Question: 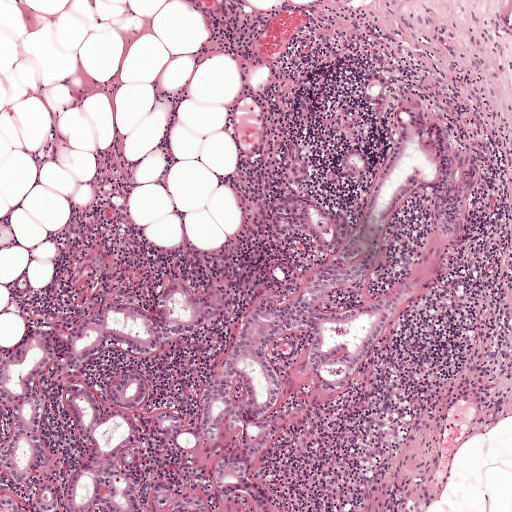
H&E-stained section of a sentinel lymph node (breast cancer), from a whole-slide image, viewed at about 5×: the field is about 1 mm across.
Roughly what share of this field is metastatic tumour?

Choices:
 (A) about 25% to 45%
 (B) about 50% or more
 (C) none: no tumour is outlined
 (D) about 10% to 20%
 (E) about 5% or less

Answer: (A) about 25% to 45%
About 40% of the field is tumour.
Two metastatic tumour regions, each outlined as a closed clockwise path in crop pixels (x, y), largest first: region 1: (366, 64), (469, 125), (487, 181), (464, 270), (282, 430), (291, 511), (0, 511), (0, 359), (32, 324), (192, 285), (207, 333), (146, 390), (205, 380), (243, 293), (303, 266), (268, 155), (294, 140), (296, 172), (350, 195); region 2: (22, 273), (30, 273), (33, 283), (31, 295), (20, 295), (11, 289), (14, 279).